Question: 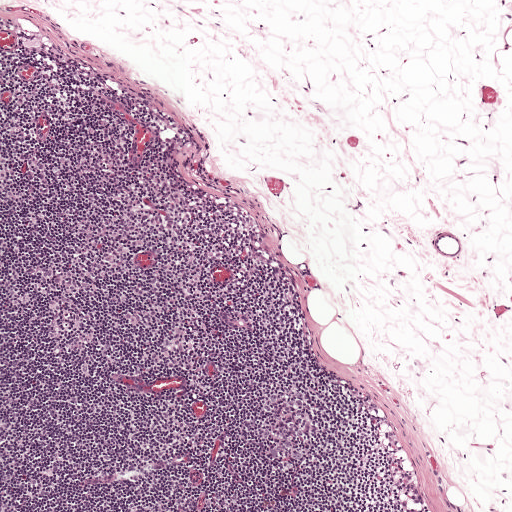
At roughly what magnification is this field shown?

Choices:
 (A) about 10×
 (B) about 20×
 (C) about 40×
 (D) about 2.5×
 (E) about 5×

Answer: (E) about 5×
A 1-mm field of an H&E-stained sentinel lymph node from a breast-cancer patient (whole-slide image), shown at about 5×.
One metastatic tumour region; its boundary, reduced to 10 corners and listed clockwise: (222, 310), (234, 310), (244, 313), (254, 319), (256, 328), (255, 334), (250, 334), (236, 332), (218, 317), (218, 312).
Tumour covers under 5% of the frame.